Lymph node section stained with H&E, from a whole-slide image of a breast-cancer sentinel node. Magnification about 5×, about 0.93 mm across the frame.
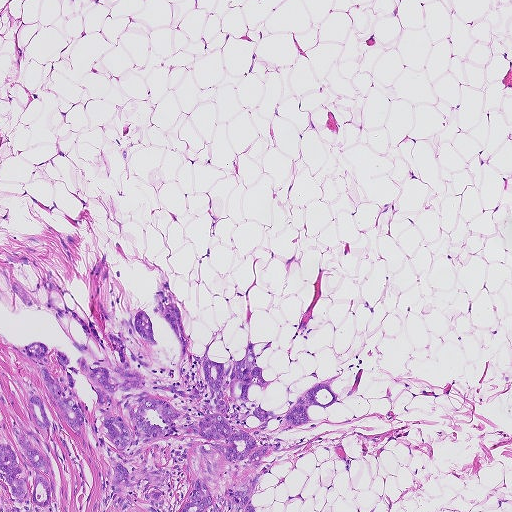
Boundaries of three metastatic tumour regions, simplified and listed clockwise, largest first: region 1: (168, 276), (188, 346), (180, 386), (204, 383), (194, 353), (208, 344), (226, 369), (250, 336), (273, 381), (251, 386), (256, 406), (282, 415), (325, 380), (337, 396), (308, 410), (316, 422), (271, 420), (257, 434), (283, 440), (262, 460), (274, 463), (256, 511), (100, 511), (111, 480), (79, 365), (95, 356), (71, 340), (120, 363), (108, 330), (134, 351), (129, 319), (142, 310), (158, 344), (142, 340), (144, 372), (178, 380), (178, 338), (151, 311); region 2: (13, 417), (35, 435), (41, 444), (30, 438), (33, 443), (40, 452), (48, 454), (54, 469), (53, 505), (34, 504), (35, 511), (0, 511), (0, 443), (8, 443), (13, 446), (22, 467), (21, 456), (12, 429); region 3: (28, 343), (44, 343), (48, 348), (48, 366), (54, 377), (59, 376), (62, 371), (55, 362), (54, 347), (69, 358), (69, 364), (66, 367), (72, 367), (78, 370), (77, 376), (68, 369), (67, 371), (74, 380), (73, 386), (84, 416), (84, 422), (81, 428), (84, 439), (70, 428), (55, 408), (42, 402), (50, 425), (47, 429), (38, 428), (28, 410), (30, 380), (40, 395), (53, 406), (35, 367), (22, 353), (23, 347).
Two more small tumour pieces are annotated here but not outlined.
About 15% of this field is tumour.